Question: 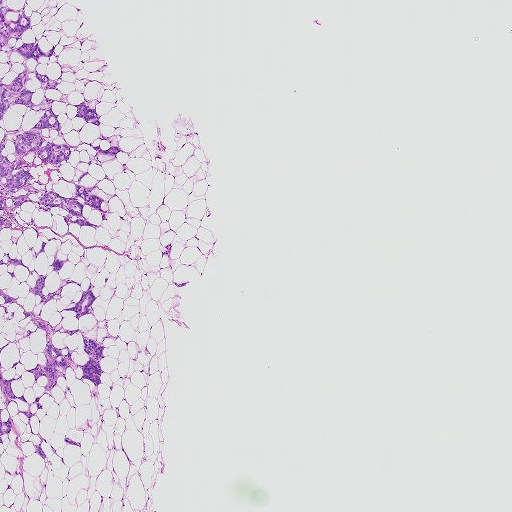
H&E-stained section of a sentinel lymph node (breast cancer), from a whole-slide image, viewed at about 2.5×: the field is about 1.9 mm across.
Estimate the proportion of this field that is metastatic tumour.

Choices:
 (A) none: no tumour is outlined
 (B) about 5% or less
 (C) about 25% to 45%
 (D) about 50% or more
 (E) about 10% to 20%

Answer: (B) about 5% or less
Five metastatic tumour regions, each outlined as a closed clockwise path in crop pixels (x, y), largest first: region 1: (0, 289), (27, 311), (37, 315), (41, 308), (44, 321), (56, 325), (60, 314), (64, 329), (78, 328), (104, 345), (102, 382), (96, 387), (81, 380), (81, 368), (69, 367), (66, 380), (59, 377), (43, 389), (47, 378), (37, 383), (26, 370), (46, 361), (44, 332), (39, 327), (26, 337), (36, 326), (30, 316), (20, 321), (23, 310), (12, 303), (7, 310), (14, 311), (13, 318), (3, 320); region 2: (43, 240), (48, 243), (49, 265), (54, 254), (69, 260), (59, 274), (48, 268), (43, 295), (57, 290), (59, 278), (81, 284), (82, 290), (89, 281), (95, 286), (96, 298), (90, 306), (95, 318), (90, 314), (78, 319), (72, 311), (60, 309), (78, 301), (78, 286), (65, 285), (61, 298), (43, 306), (29, 289), (37, 272), (31, 275), (18, 265), (12, 278), (6, 271), (13, 266), (2, 264), (4, 251), (28, 267), (33, 253), (28, 247), (38, 251); region 3: (0, 358), (6, 370), (19, 359), (22, 364), (1, 373), (8, 380), (22, 375), (11, 383), (15, 395), (23, 394), (31, 402), (42, 395), (38, 401), (42, 409), (30, 418), (34, 434), (38, 430), (47, 440), (41, 445), (47, 458), (35, 453), (33, 446), (40, 440), (32, 434), (25, 415), (17, 412), (17, 409), (24, 410), (27, 405), (19, 399), (14, 399), (17, 406), (12, 402), (8, 406), (13, 426), (7, 438), (0, 443), (0, 409), (4, 404), (0, 391); region 4: (0, 0), (6, 0), (8, 7), (14, 10), (20, 9), (25, 4), (24, 12), (26, 15), (31, 16), (31, 30), (28, 29), (26, 30), (20, 39), (10, 39), (0, 51); region 5: (0, 215), (7, 219), (9, 221), (11, 229), (12, 235), (15, 237), (18, 236), (21, 234), (23, 231), (22, 235), (17, 244), (16, 244), (12, 244), (11, 243), (9, 237), (10, 231), (8, 228), (5, 228), (0, 231).
One more annotated tumour region covers about 5% of the frame and lies mostly in its top left.
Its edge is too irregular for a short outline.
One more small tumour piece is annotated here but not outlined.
About 5% of the field is tumour.